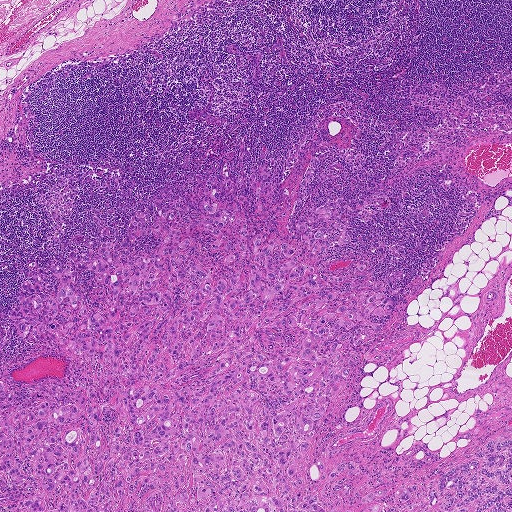
A 1.9-mm field of an H&E-stained sentinel lymph node from a breast-cancer patient (whole-slide image), shown at about 2.5×.
Metastatic tumour is annotated in this field.
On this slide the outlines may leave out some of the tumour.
Boundaries of five metastatic tumour regions, simplified and listed clockwise, largest first: region 1: (215, 177), (246, 248), (321, 275), (300, 303), (333, 310), (361, 288), (327, 276), (362, 259), (402, 286), (299, 468), (320, 437), (329, 471), (367, 466), (322, 472), (324, 509), (0, 511), (7, 395), (84, 382), (103, 452), (135, 428), (103, 348), (17, 342), (20, 266), (72, 265), (106, 320), (72, 250), (155, 253), (132, 216), (165, 230), (171, 201), (181, 233); region 2: (511, 434), (511, 511), (396, 511), (409, 503), (399, 499), (399, 493), (402, 489), (417, 482), (420, 494), (428, 486), (436, 485), (437, 479), (447, 468), (472, 459), (472, 453), (484, 449), (488, 439), (499, 440); region 3: (310, 216), (313, 218), (312, 222), (305, 224), (308, 230), (311, 233), (321, 229), (327, 234), (328, 237), (317, 239), (316, 243), (323, 245), (337, 240), (340, 231), (333, 222), (340, 222), (347, 225), (350, 240), (337, 248), (329, 248), (328, 251), (322, 254), (318, 252), (314, 254), (308, 240), (302, 239), (296, 229), (296, 224), (301, 218), (304, 220), (303, 223), (306, 222); region 4: (382, 476), (384, 478), (382, 485), (385, 491), (385, 496), (381, 498), (378, 499), (382, 502), (383, 508), (382, 511), (344, 511), (346, 510), (353, 509), (359, 505), (360, 501), (359, 498), (353, 496), (352, 493), (354, 490), (357, 489), (361, 495), (364, 495), (367, 493), (376, 489), (378, 486), (377, 479), (379, 477); region 5: (263, 164), (264, 167), (263, 171), (266, 172), (267, 176), (261, 181), (271, 187), (271, 194), (268, 196), (266, 192), (266, 188), (261, 191), (261, 194), (259, 197), (254, 193), (254, 189), (250, 188), (250, 184), (248, 183), (248, 179), (254, 172), (258, 179), (259, 176), (258, 169).
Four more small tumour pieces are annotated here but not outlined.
The annotated tumour makes up about 35% of the crop.